This is a crop of a whole-slide image: an H&E-stained breast-cancer sentinel lymph node section at roughly 10× magnification (the crop spans about 0.5 mm).
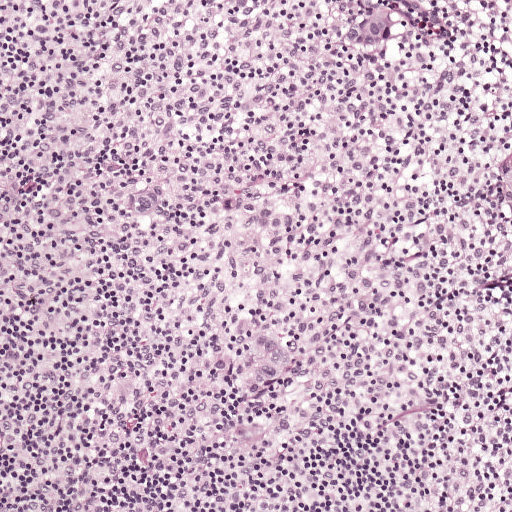
Boundaries of four metastatic tumour regions, simplified and listed clockwise, largest first: region 1: (256, 330), (282, 340), (304, 357), (304, 380), (288, 401), (262, 408), (236, 398), (242, 354); region 2: (388, 2), (406, 29), (393, 51), (368, 54), (342, 48), (340, 23), (359, 6); region 3: (511, 140), (511, 209), (503, 208), (483, 183), (490, 151); region 4: (150, 182), (165, 202), (146, 216), (118, 212), (121, 186).
About 5% of the image area is annotated as tumour.